Lymph node section stained with H&E, from a whole-slide image of a breast-cancer sentinel node. Magnification about 20×, about 0.25 mm across the frame.
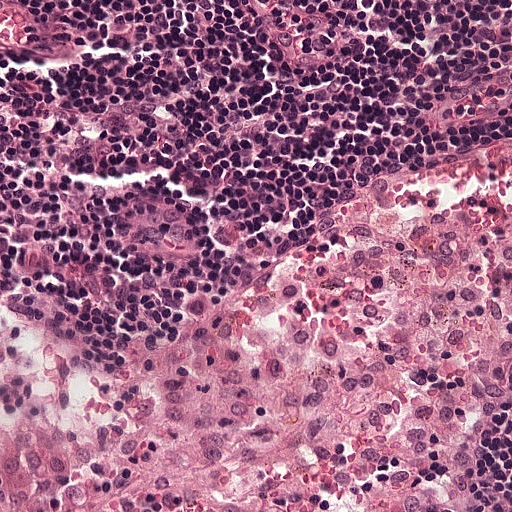
Question: Is there metastatic carcinoma in this field?
Answer: No: no metastatic tumour is outlined anywhere in this field.